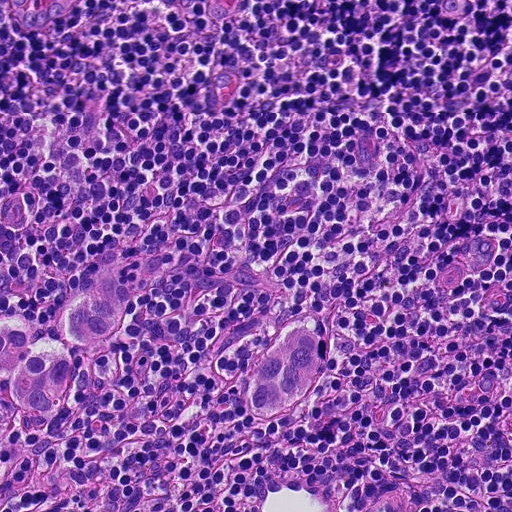
Lymph node section stained with H&E, from a whole-slide image of a breast-cancer sentinel node. Magnification about 20×, about 0.23 mm across the frame.
Two metastatic tumour regions, each outlined as a closed clockwise path in crop pixels (x, y), largest first: region 1: (117, 274), (140, 294), (133, 324), (79, 359), (80, 390), (66, 420), (36, 429), (11, 412), (8, 380), (0, 372), (0, 325), (14, 318), (44, 324), (86, 282); region 2: (314, 314), (322, 334), (322, 366), (304, 394), (284, 417), (254, 416), (250, 384), (256, 358), (272, 342), (283, 320).
About 5% of the image area is annotated as tumour.